Image:
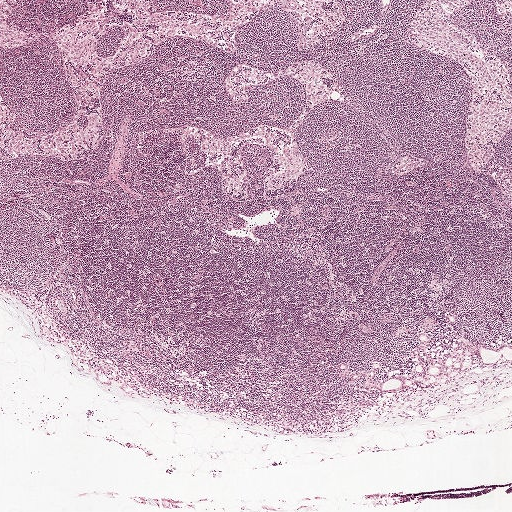
This is a crop of a whole-slide image: an H&E-stained breast-cancer sentinel lymph node section at roughly 2.5× magnification (the crop spans about 2.0 mm).
Question:
Where is the metastatic tumour in this field? Give each region's outline as (x, y) pixel points.
Answer:
Boundaries of two metastatic tumour regions, simplified and listed clockwise, largest first: region 1: (459, 328), (463, 337), (489, 347), (511, 345), (511, 361), (501, 357), (484, 365), (471, 354), (472, 364), (466, 371), (417, 390), (382, 393), (365, 388), (362, 376), (353, 381), (340, 377), (337, 366), (342, 362), (351, 371), (366, 370), (369, 363), (379, 362), (373, 382), (407, 376), (418, 359), (406, 354), (417, 343), (418, 332), (429, 337), (426, 347), (418, 350), (425, 361), (425, 353), (434, 361), (449, 351); region 2: (425, 316), (426, 316), (432, 319), (434, 323), (434, 325), (434, 328), (427, 332), (426, 332), (419, 328), (418, 327), (418, 326).
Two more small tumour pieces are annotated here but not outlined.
Tumour covers under 5% of the frame.

Image:
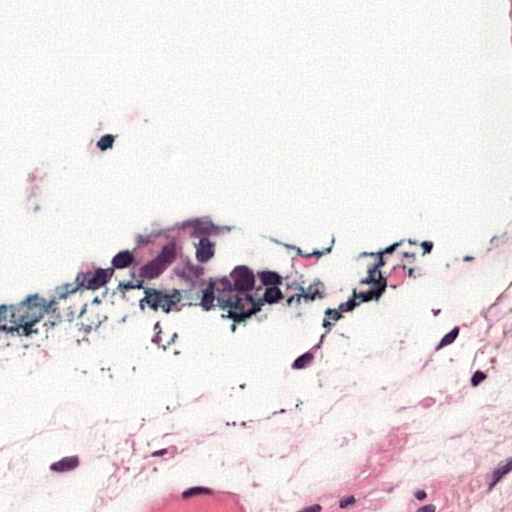
This is a crop of a whole-slide image: an H&E-stained breast-cancer sentinel lymph node section at roughly 40× magnification (the crop spans about 0.12 mm).
Question:
Where is the metastatic tumour in this field? Give each region's outline as (x, y) pixel points.
Answer:
One metastatic tumour region; its boundary, reduced to 8 corners and listed clockwise: (192, 202), (277, 238), (307, 289), (239, 308), (169, 308), (61, 291), (70, 256), (162, 207).
About 5% of this field is tumour.

Image:
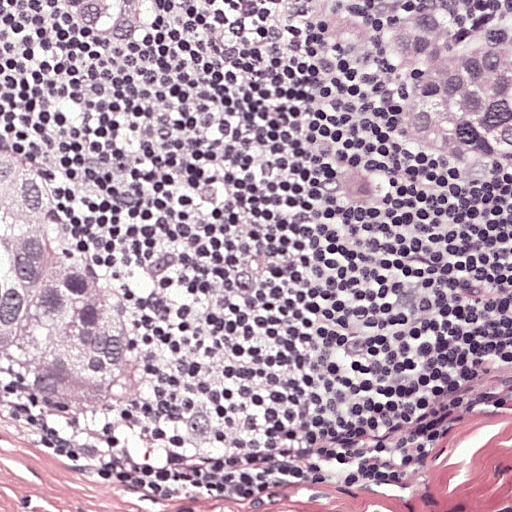
H&E-stained section of a sentinel lymph node (breast cancer), from a whole-slide image, viewed at about 20×: the field is about 0.25 mm across.
Question:
Where is the metastatic tumour in this field? Give each region's outline as (x, y) pixel points.
Answer:
Three metastatic tumour regions, each outlined as a closed clockwise path in crop pixels (x, y), largest first: region 1: (0, 132), (26, 136), (64, 169), (136, 318), (148, 402), (128, 421), (104, 418), (3, 374); region 2: (438, 5), (478, 20), (511, 15), (511, 172), (470, 175), (415, 154), (390, 158), (406, 174), (406, 202), (386, 212), (354, 212), (328, 198), (328, 175), (375, 158), (368, 133), (410, 92), (392, 74), (382, 47), (382, 22), (406, 6); region 3: (35, 0), (156, 0), (154, 28), (137, 58), (114, 66), (88, 64), (64, 50), (46, 26).
About 20% of this field is tumour.

Image:
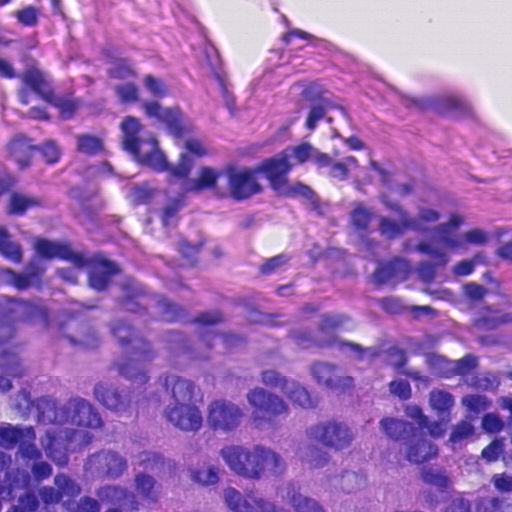
Lymph node section stained with H&E, from a whole-slide image of a breast-cancer sentinel node. Magnification about 40×, about 0.12 mm across the frame.
Question:
Where is the metastatic tumour in this field? Give each region's outline as (x, y) pixel points.
Answer:
Tumour region outline (a closed clockwise path, crop pixels): (0, 293), (288, 335), (351, 349), (490, 492), (496, 511), (111, 511), (59, 476), (0, 381).
About 30% of this field is tumour.